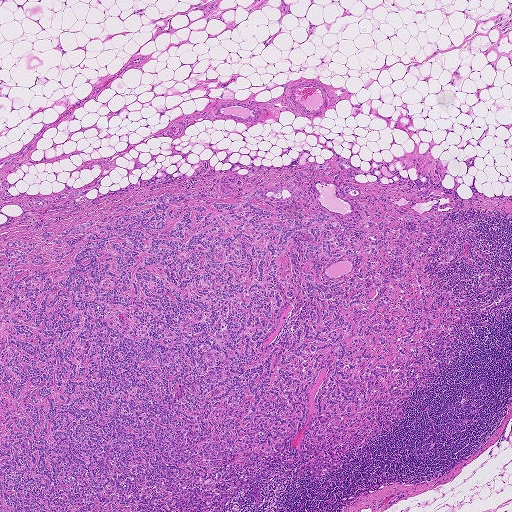
H&E-stained section of a sentinel lymph node (breast cancer), from a whole-slide image, viewed at about 2.5×: the field is about 1.9 mm across.
This field holds annotated metastatic tumour.
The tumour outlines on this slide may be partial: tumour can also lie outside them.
Outlines of three tumour regions, largest first (closed clockwise paths, crop pixels): region 1: (341, 159), (370, 210), (473, 223), (423, 267), (471, 302), (413, 337), (454, 354), (432, 355), (403, 419), (224, 510), (0, 511), (0, 241), (36, 242), (43, 264), (15, 268), (53, 284), (73, 253), (48, 254), (47, 220), (237, 199); region 2: (164, 166), (166, 177), (168, 179), (166, 182), (159, 183), (155, 180), (154, 177), (161, 168); region 3: (88, 188), (87, 192), (74, 199), (70, 199), (68, 196), (71, 194), (71, 192), (74, 190).
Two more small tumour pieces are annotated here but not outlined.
About 45% of the image area is annotated as tumour.